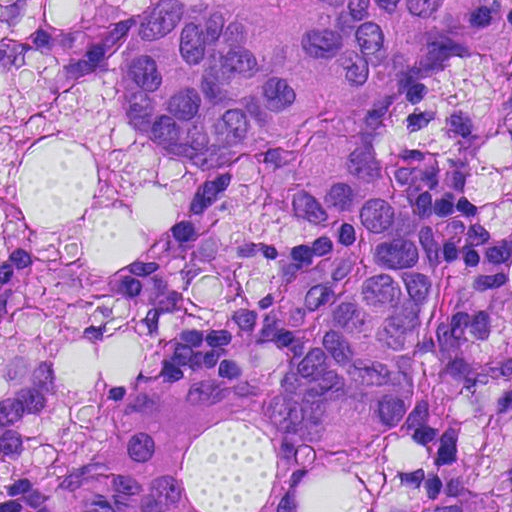
Lymph node section stained with H&E, from a whole-slide image of a breast-cancer sentinel node. Magnification about 40×, about 0.12 mm across the frame.
Metastatic tumour outline, simplified to 21 points and listed clockwise in crop pixels (x, y): (178, 0), (455, 0), (449, 37), (384, 113), (386, 164), (455, 236), (454, 286), (398, 431), (356, 454), (307, 450), (275, 414), (279, 364), (318, 274), (315, 224), (285, 204), (265, 158), (178, 169), (132, 146), (110, 103), (118, 55), (148, 15).
Tumour covers about 30% of the frame.